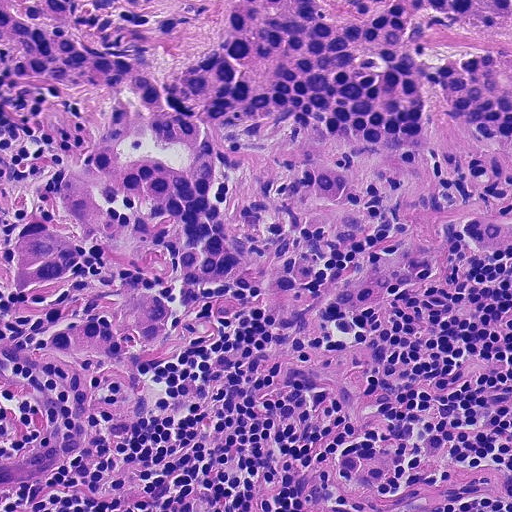
H&E-stained section of a sentinel lymph node (breast cancer), from a whole-slide image, viewed at about 20×: the field is about 0.23 mm across.
The outlined metastatic tumour's edge, as a closed clockwise path of 23 points: (0, 0), (511, 0), (511, 154), (437, 124), (424, 156), (427, 190), (458, 208), (511, 208), (511, 259), (446, 248), (393, 296), (292, 330), (192, 282), (162, 346), (20, 348), (104, 285), (116, 254), (60, 295), (26, 298), (4, 271), (0, 182), (38, 158), (12, 138).
The annotated tumour makes up about 55% of the crop.